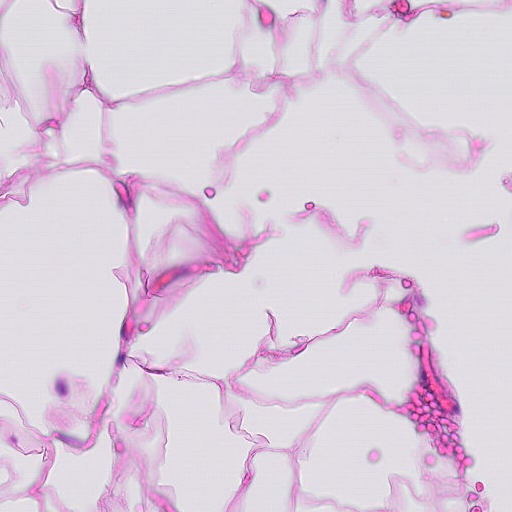
Lymph node section stained with H&E, from a whole-slide image of a breast-cancer sentinel node. Magnification about 20×, about 0.23 mm across the frame.